Question: 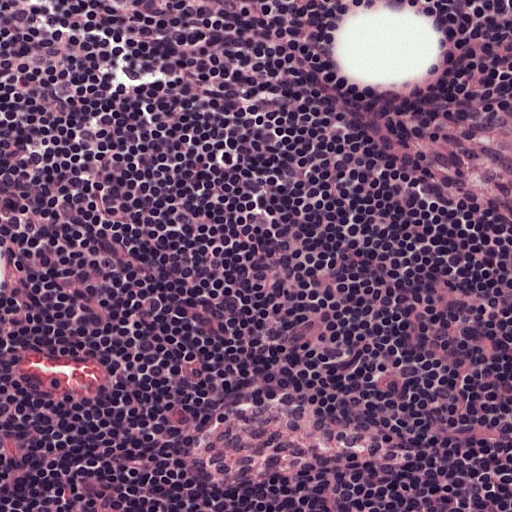
At roughly what magnification is this field shown?

Choices:
 (A) about 20×
 (B) about 2.5×
 (C) about 40×
 (D) about 10×
 (E) about 5×

Answer: (A) about 20×
Lymph node section stained with H&E, from a whole-slide image of a breast-cancer sentinel node. Magnification about 20×, about 0.25 mm across the frame.